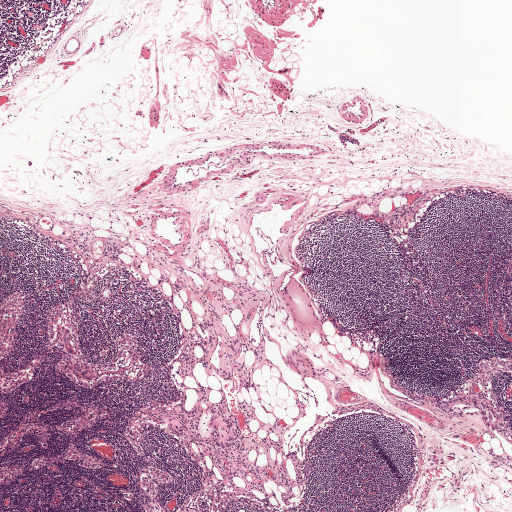
This is a crop of a whole-slide image: an H&E-stained breast-cancer sentinel lymph node section at roughly 2.5× magnification (the crop spans about 2.0 mm).
Tumour region outline (a closed clockwise path, crop pixels): (350, 128), (354, 130), (355, 135), (353, 136), (360, 143), (360, 145), (358, 146), (348, 143), (347, 148), (344, 148), (338, 140), (339, 133), (345, 132), (347, 129).
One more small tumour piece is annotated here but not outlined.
The annotated tumour makes up under 5% of the crop.